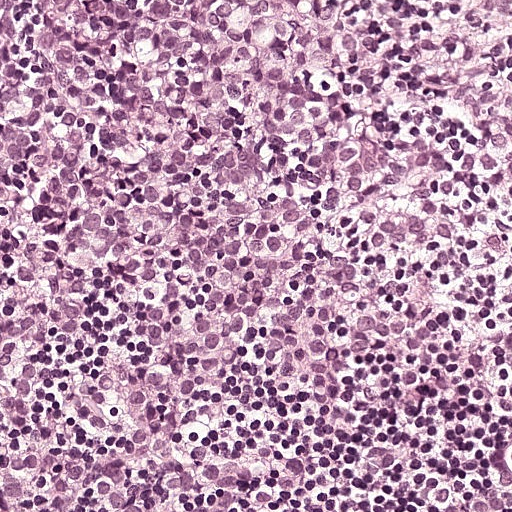
A 0.25-mm field of an H&E-stained sentinel lymph node from a breast-cancer patient (whole-slide image), shown at about 20×.
Metastatic tumour outline, simplified to 9 points and listed clockwise in crop pixels (x, y): (0, 0), (422, 0), (511, 49), (511, 191), (269, 305), (182, 288), (114, 240), (96, 206), (0, 202).
Tumour covers about 50% of the frame.